Question: 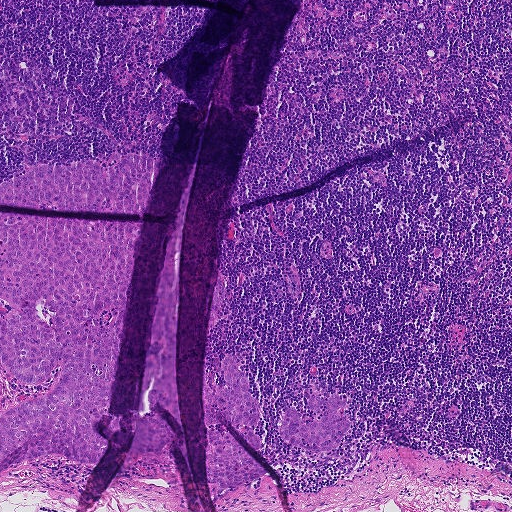
Lymph node section stained with H&E, from a whole-slide image of a breast-cancer sentinel node. Magnification about 5×, about 0.93 mm across the frame.
Estimate the proportion of this field that is metastatic tumour.

Choices:
 (A) about 25% to 45%
 (B) about 10% to 20%
 (C) none: no tumour is outlined
 (D) about 50% or more
 (E) about 5% or less

Answer: (B) about 10% to 20%
Boundaries of four metastatic tumour regions, simplified and listed clockwise, largest first: region 1: (0, 213), (139, 224), (106, 408), (92, 426), (105, 450), (94, 462), (51, 454), (2, 466), (0, 411), (50, 391), (60, 366), (29, 386), (0, 359); region 2: (128, 154), (158, 158), (142, 213), (0, 204), (0, 184), (34, 166), (42, 164), (58, 166), (86, 160), (110, 167); region 3: (231, 352), (248, 378), (259, 409), (256, 425), (245, 428), (259, 437), (266, 458), (231, 415), (214, 411), (214, 417), (266, 472), (242, 487), (226, 488), (217, 486), (208, 473), (204, 424), (204, 368), (205, 370), (213, 370), (218, 386), (227, 387), (222, 381), (221, 364), (223, 355); region 4: (313, 392), (326, 399), (332, 394), (340, 394), (346, 404), (340, 408), (338, 412), (350, 422), (349, 429), (342, 434), (336, 449), (314, 451), (298, 449), (281, 440), (278, 433), (279, 425), (290, 404), (301, 414), (303, 422), (318, 421), (324, 406), (319, 412), (311, 411), (306, 405).
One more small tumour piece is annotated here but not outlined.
About 15% of the field is tumour.